H&E-stained section of a sentinel lymph node (breast cancer), from a whole-slide image, viewed at about 10×: the field is about 0.5 mm across.
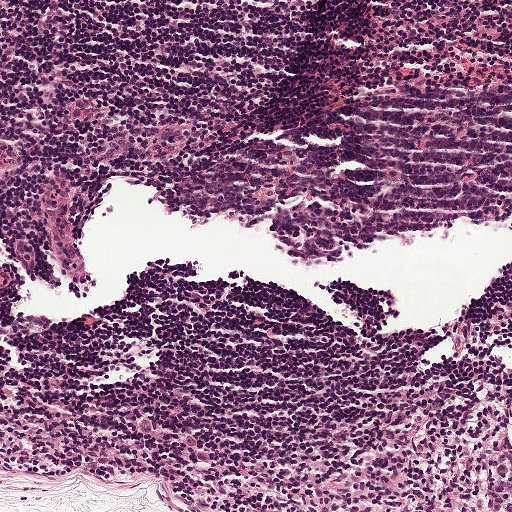
One metastatic tumour region; its boundary, reduced to 8 corners and listed clockwise: (511, 394), (511, 511), (261, 511), (244, 490), (243, 460), (272, 443), (312, 442), (432, 398).
About 10% of this field is tumour.